Question: 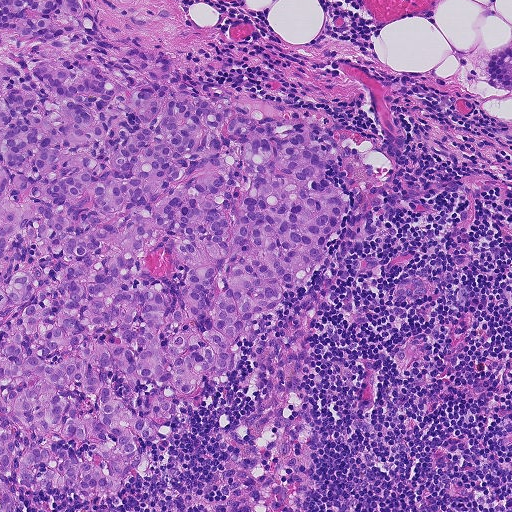
A 0.46-mm field of an H&E-stained sentinel lymph node from a breast-cancer patient (whole-slide image), shown at about 10×.
Estimate the proportion of this field that is metastatic tumour.

Choices:
 (A) about 5% or less
 (B) about 25% to 45%
 (C) about 50% or more
 (D) about 10% to 20%
 (E) none: no tumour is outlined

Answer: (B) about 25% to 45%
About 45% of the field is tumour.
The outlined metastatic tumour's edge, as a closed clockwise path of 23 points: (0, 0), (84, 0), (123, 47), (167, 50), (174, 78), (191, 88), (229, 82), (324, 112), (341, 147), (326, 175), (347, 190), (347, 211), (323, 265), (285, 288), (223, 384), (202, 385), (173, 440), (146, 449), (148, 469), (122, 498), (20, 492), (26, 511), (0, 511).